Question: 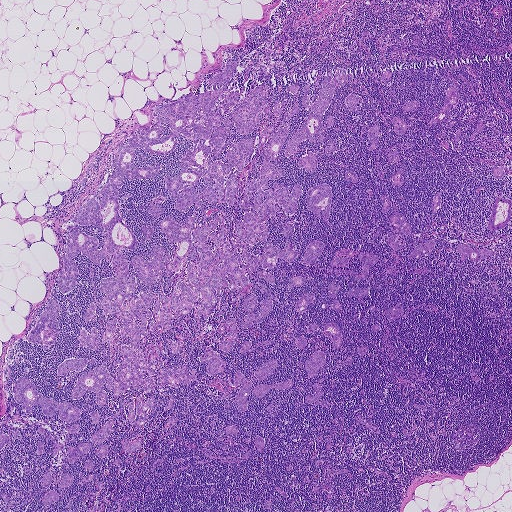
This is a crop of a whole-slide image: an H&E-stained breast-cancer sentinel lymph node section at roughly 2.5× magnification (the crop spans about 1.9 mm).
What fraction of the image area is metastatic tumour?

Choices:
 (A) about 50% or more
 (B) about 5% or less
 (C) none: no tumour is outlined
 (D) about 10% to 20%
 (E) about 25% to 45%

Answer: (D) about 10% to 20%
Outlines of eight tumour regions, largest first (closed clockwise paths, crop pixels): region 1: (342, 68), (346, 76), (346, 81), (344, 85), (336, 84), (323, 118), (324, 132), (322, 134), (324, 138), (323, 143), (320, 143), (317, 137), (313, 141), (306, 140), (301, 142), (298, 151), (291, 156), (286, 157), (284, 152), (284, 144), (299, 129), (312, 110), (309, 111), (305, 109), (302, 102), (304, 86), (309, 85), (306, 94), (311, 105), (322, 88), (321, 84), (324, 76), (327, 76), (328, 73), (333, 78), (335, 70); region 2: (21, 376), (28, 378), (35, 390), (45, 398), (53, 400), (57, 403), (67, 402), (81, 409), (80, 414), (81, 416), (78, 420), (68, 422), (60, 419), (57, 410), (52, 416), (47, 416), (41, 407), (36, 405), (31, 406), (30, 411), (23, 409), (12, 395), (15, 381); region 3: (54, 296), (58, 306), (57, 317), (59, 324), (56, 339), (47, 350), (43, 350), (41, 347), (43, 344), (28, 342), (26, 339), (28, 335), (48, 301); region 4: (323, 183), (328, 184), (331, 191), (328, 223), (308, 209), (306, 204), (307, 191), (311, 187); region 5: (499, 196), (511, 200), (509, 219), (505, 226), (493, 229), (487, 229), (495, 198); region 6: (237, 371), (240, 371), (245, 378), (251, 382), (250, 390), (247, 398), (248, 409), (244, 411), (238, 411), (232, 401), (241, 388), (242, 385), (239, 384), (234, 386), (232, 384), (232, 378), (235, 373); region 7: (453, 84), (455, 85), (457, 90), (456, 104), (450, 109), (448, 117), (439, 123), (431, 124), (429, 122), (430, 120), (443, 106), (448, 87); region 8: (138, 397), (140, 397), (143, 402), (145, 404), (147, 399), (149, 398), (152, 398), (153, 403), (151, 408), (146, 410), (147, 419), (142, 428), (137, 423), (132, 425), (132, 422), (137, 421), (140, 416), (136, 413), (132, 421), (130, 422), (128, 420), (127, 414), (129, 412), (128, 406), (131, 402), (133, 404), (134, 409).
One more annotated tumour region covers about 10% of the frame and lies mostly in its left half.
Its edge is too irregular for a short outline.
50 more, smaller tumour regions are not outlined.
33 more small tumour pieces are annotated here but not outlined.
About 20% of the field is tumour.